Image:
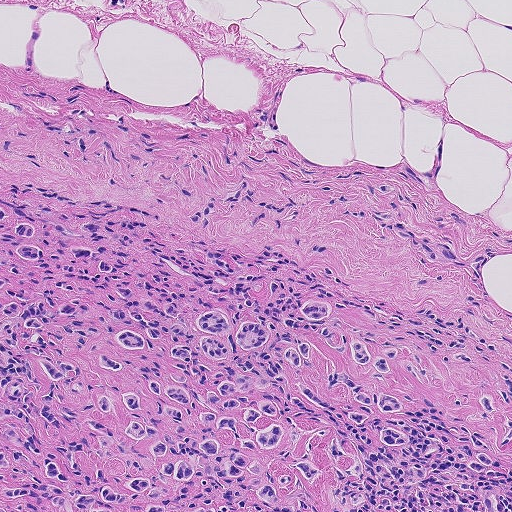
H&E-stained section of a sentinel lymph node (breast cancer), from a whole-slide image, viewed at about 10×: the field is about 0.46 mm across.
Question:
Where is the metastatic tumour in this field? Give each region's outline as (x, y) pixel points.
Answer:
Tumour region outline (a closed clockwise path, crop pixels): (0, 178), (155, 212), (254, 255), (268, 244), (511, 346), (511, 511), (0, 511).
Tumour covers about 50% of the frame.